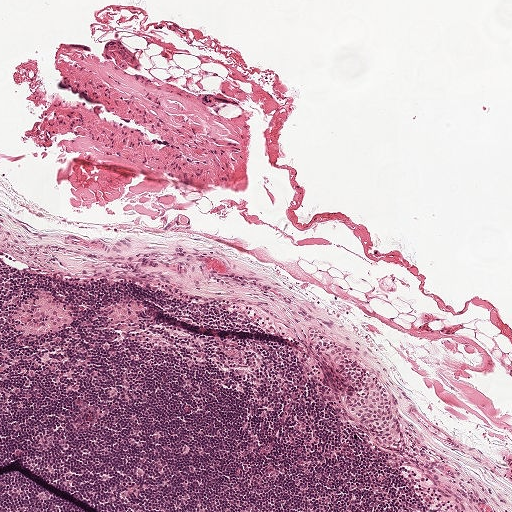
H&E-stained section of a sentinel lymph node (breast cancer), from a whole-slide image, viewed at about 5×: the field is about 1 mm across.
Metastatic tumour outline, simplified to 16 points and listed clockwise in crop pixels (x, y): (314, 329), (324, 333), (342, 346), (388, 390), (398, 419), (403, 428), (406, 452), (404, 458), (392, 458), (380, 452), (361, 423), (351, 416), (339, 374), (328, 361), (319, 357), (308, 333).
Under 5% of the image area is annotated as tumour.